A 1-mm field of an H&E-stained sentinel lymph node from a breast-cancer patient (whole-slide image), shown at about 5×.
Question: 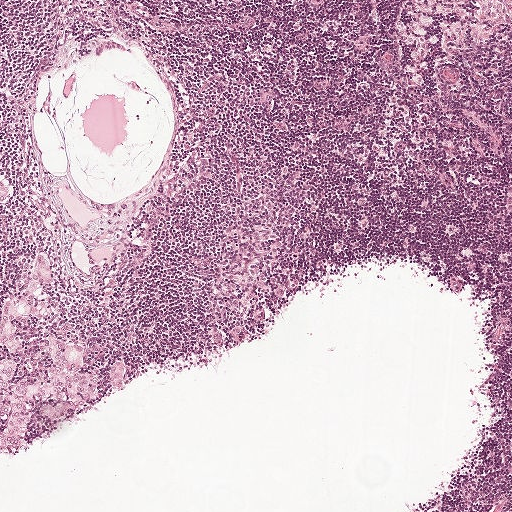
About how much of this crop is taken up by metastatic carcinoma?

Choices:
 (A) none: no tumour is outlined
 (B) about 10% to 20%
 (C) about 50% or more
 (D) about 25% to 45%
 (E) about 5% or less

Answer: (E) about 5% or less
About 5% of the field is tumour.
Three metastatic tumour regions, each outlined as a closed clockwise path in crop pixels (x, y), largest first: region 1: (51, 336), (83, 339), (86, 365), (97, 378), (95, 402), (83, 408), (34, 403), (29, 408), (22, 442), (11, 451), (1, 448), (0, 359), (14, 361), (19, 380), (42, 377), (48, 361), (43, 346), (36, 338); region 2: (41, 253), (46, 262), (46, 283), (43, 287), (35, 287), (31, 291), (54, 311), (54, 318), (45, 322), (36, 322), (31, 327), (11, 323), (22, 350), (20, 353), (11, 353), (0, 348), (0, 304), (24, 278); region 3: (0, 180), (5, 183), (8, 190), (7, 197), (0, 204).